Question: 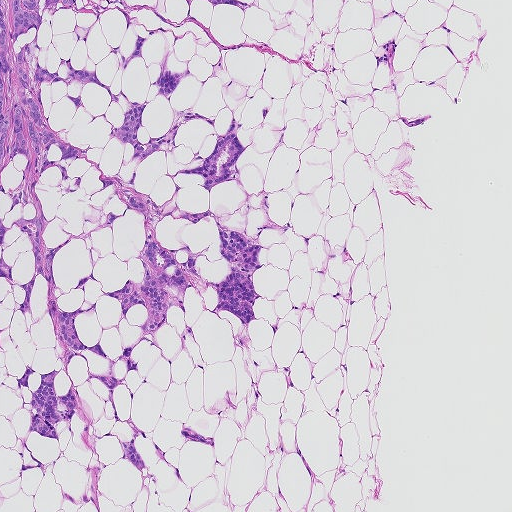
A 0.93-mm field of an H&E-stained sentinel lymph node from a breast-cancer patient (whole-slide image), shown at about 5×.
Roughly what share of this field is metastatic tumour?

Choices:
 (A) about 5% or less
 (B) none: no tumour is outlined
 (C) about 25% to 45%
 (D) about 10% to 20%
 (E) about 50% or more

Answer: (D) about 10% to 20%
Tumour region outline (a closed clockwise path, crop pixels): (207, 0), (236, 0), (252, 6), (246, 8), (244, 13), (233, 6), (226, 4), (213, 6).
One more annotated tumour region covers about 15% of the frame and lies mostly in its left half.
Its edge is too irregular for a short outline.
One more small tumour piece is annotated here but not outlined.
About 15% of the field is tumour.